Question: 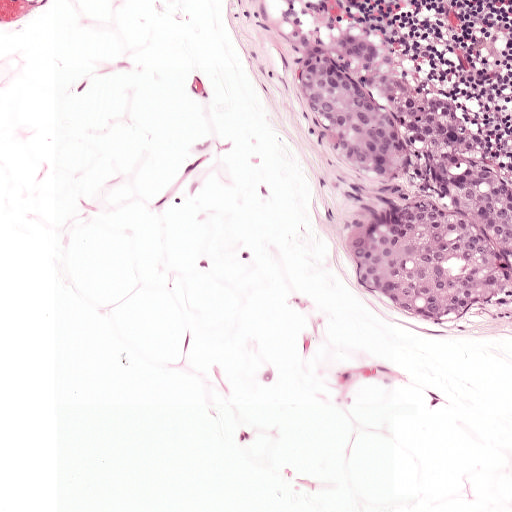
Lymph node section stained with H&E, from a whole-slide image of a breast-cancer sentinel node. Magnification about 10×, about 0.5 mm across the frame.
About how much of this crop is taken up by metastatic carcinoma?

Choices:
 (A) about 25% to 45%
 (B) none: no tumour is outlined
 (C) about 50% or more
 (D) about 10% to 20%
 (E) about 5% or less

Answer: (D) about 10% to 20%
About 15% of the field is tumour.
The outlined metastatic tumour's edge, as a closed clockwise path of 22 points: (330, 30), (355, 32), (441, 91), (480, 158), (511, 176), (511, 266), (494, 308), (444, 320), (420, 318), (372, 300), (350, 282), (342, 258), (350, 234), (420, 205), (450, 202), (394, 134), (400, 175), (358, 175), (316, 148), (304, 122), (296, 72), (306, 50).